Question: 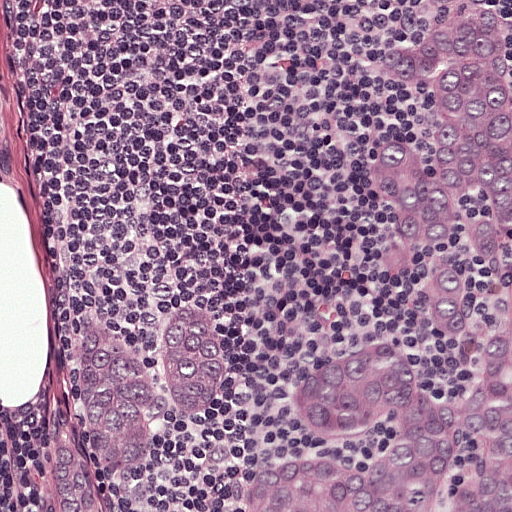
About what magnification does this crop show?

Choices:
 (A) about 5×
 (B) about 40×
 (C) about 10×
 (D) about 2.5×
 (E) about 20×

Answer: (E) about 20×
H&E-stained section of a sentinel lymph node (breast cancer), from a whole-slide image, viewed at about 20×: the field is about 0.25 mm across.
The outlined metastatic tumour's edge, as a closed clockwise path of 15 points: (405, 0), (511, 0), (511, 511), (47, 511), (46, 448), (71, 398), (78, 340), (116, 299), (172, 286), (234, 304), (268, 350), (326, 364), (367, 326), (396, 276), (358, 169).
Tumour covers about 50% of the frame.
Question: 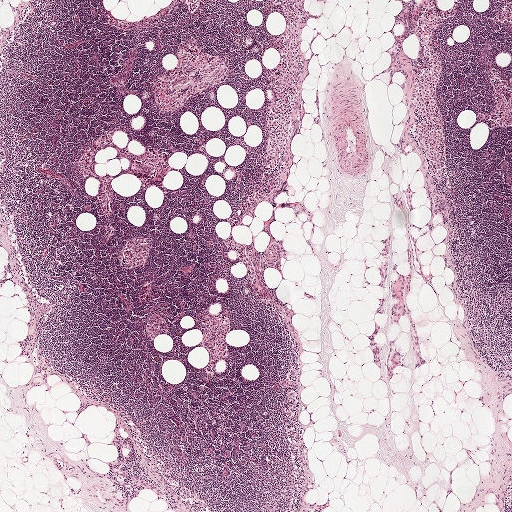
About what magnification does this crop show?

Choices:
 (A) about 20×
 (B) about 10×
 (C) about 5×
 (D) about 2.5×
 (E) about 40×

Answer: (D) about 2.5×
H&E-stained section of a sentinel lymph node (breast cancer), from a whole-slide image, viewed at about 2.5×: the field is about 2.0 mm across.
Question: 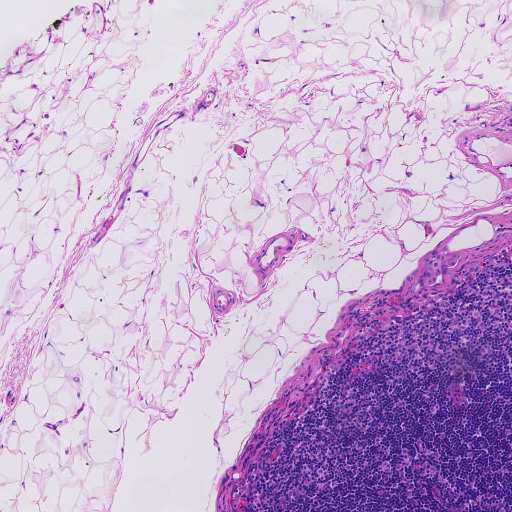
About what magnification does this crop show?

Choices:
 (A) about 5×
 (B) about 40×
 (C) about 2.5×
 (D) about 20×
 (E) about 10×

Answer: (A) about 5×
A 0.93-mm field of an H&E-stained sentinel lymph node from a breast-cancer patient (whole-slide image), shown at about 5×.
Metastatic tumour outline, simplified to 10 points and listed clockwise in crop pixels (x, y): (450, 252), (463, 254), (456, 266), (444, 271), (435, 283), (423, 287), (418, 287), (416, 279), (422, 266), (423, 260).
Under 5% of this field is tumour.
Question: 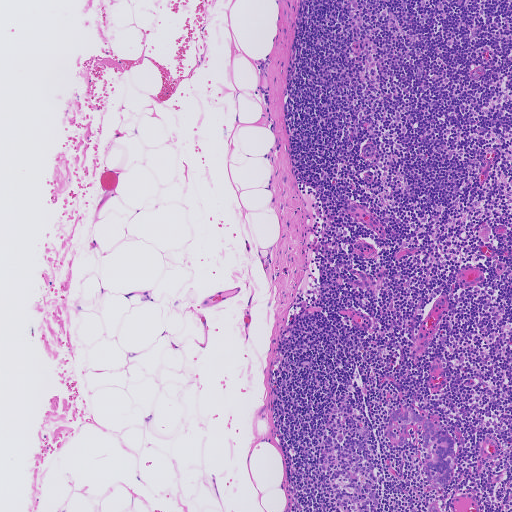
About what magnification does this crop show?

Choices:
 (A) about 2.5×
 (B) about 10×
 (C) about 40×
 (D) about 5×
 (E) about 20×

Answer: (D) about 5×
This is a crop of a whole-slide image: an H&E-stained breast-cancer sentinel lymph node section at roughly 5× magnification (the crop spans about 0.93 mm).
Outlines of two tumour regions, largest first (closed clockwise paths, crop pixels): region 1: (405, 405), (439, 424), (455, 440), (455, 463), (449, 484), (433, 488), (427, 479), (426, 474), (422, 470), (424, 458), (428, 451), (422, 445), (424, 441), (422, 425), (414, 422), (410, 424), (407, 434), (409, 441), (400, 447), (390, 441), (386, 435), (392, 412); region 2: (432, 503), (435, 503), (441, 511), (426, 511).
Under 5% of this field is tumour.